A 0.25-mm field of an H&E-stained sentinel lymph node from a breast-cancer patient (whole-slide image), shown at about 20×.
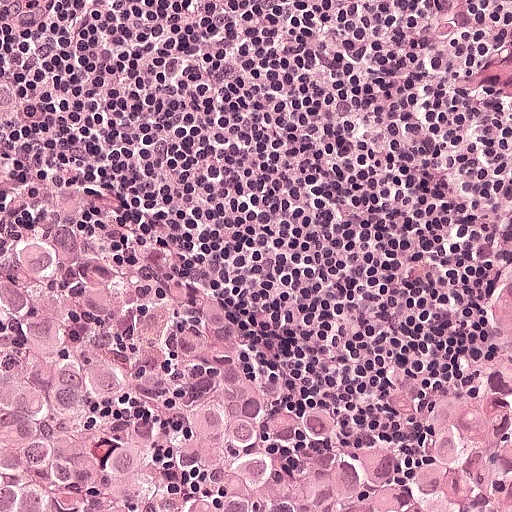
Metastatic tumour outline, simplified to 7 points and listed clockwise in crop pixels (x, y): (0, 109), (88, 184), (262, 413), (310, 452), (511, 322), (511, 511), (0, 511).
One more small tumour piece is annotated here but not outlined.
Tumour covers about 40% of the frame.